Image:
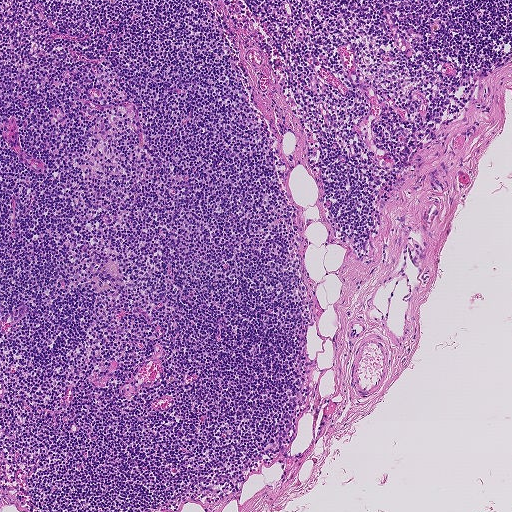
H&E-stained section of a sentinel lymph node (breast cancer), from a whole-slide image, viewed at about 5×: the field is about 0.93 mm across.
Question:
Is any metastatic breast cancer visible in this crop?
Answer:
No: no metastatic tumour is outlined anywhere in this field.